Image:
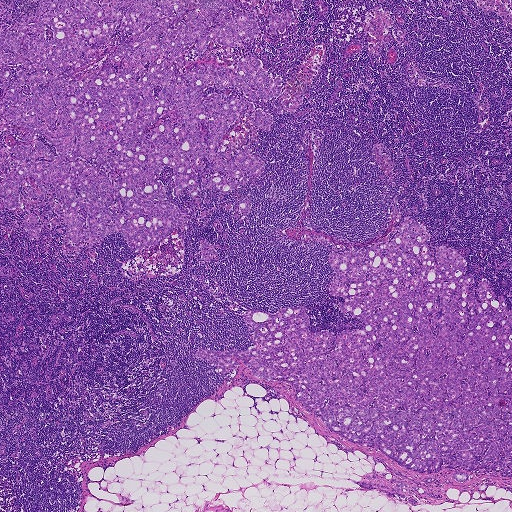
This is a crop of a whole-slide image: an H&E-stained breast-cancer sentinel lymph node section at roughly 2.5× magnification (the crop spans about 1.9 mm).
Question:
Which parts of this field are metastatic tumour?
Answer:
Outlines of three tumour regions, largest first (closed clockwise paths, crop pixels): region 1: (232, 0), (262, 28), (303, 0), (284, 34), (231, 48), (283, 81), (253, 101), (273, 121), (247, 216), (243, 186), (174, 197), (159, 172), (206, 263), (179, 230), (84, 251), (38, 216), (30, 240), (36, 211), (2, 204), (0, 28), (40, 2); region 2: (411, 217), (432, 253), (462, 254), (469, 294), (480, 303), (485, 278), (511, 311), (511, 480), (452, 468), (428, 483), (326, 430), (287, 381), (195, 350), (254, 345), (248, 310), (362, 329), (327, 292), (330, 251); region 3: (367, 472), (391, 474), (392, 478), (401, 481), (407, 479), (412, 486), (421, 488), (442, 497), (435, 498), (412, 491), (413, 496), (417, 498), (420, 504), (416, 505), (411, 505), (405, 498), (402, 498), (396, 494), (393, 495), (395, 497), (388, 496), (383, 494), (376, 488), (362, 489), (356, 481), (360, 479).
About 40% of this field is tumour.